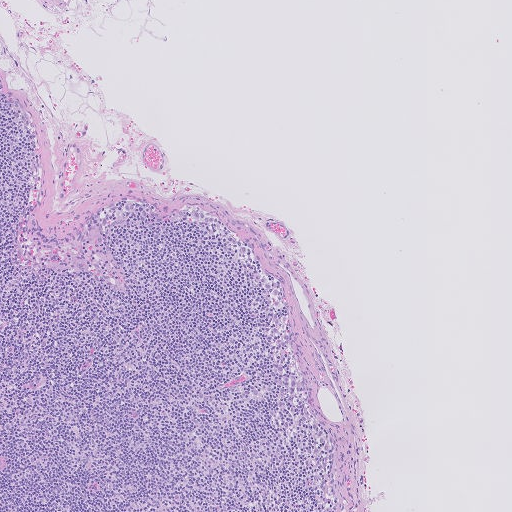
A 1.0-mm field of an H&E-stained sentinel lymph node from a breast-cancer patient (whole-slide image), shown at about 5×.